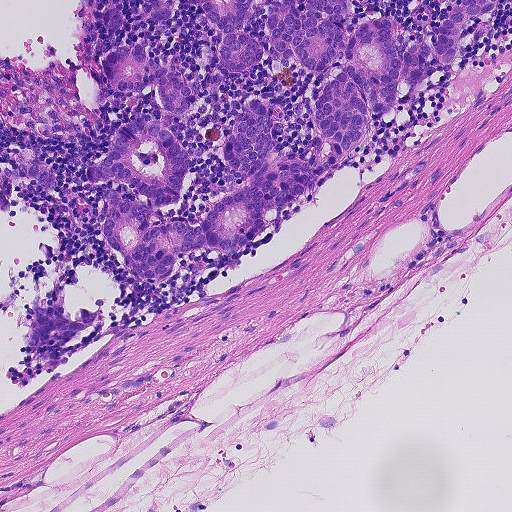
Lymph node section stained with H&E, from a whole-slide image of a breast-cancer sentinel node. Magnification about 10×, about 0.46 mm across the frame.
One annotated tumour region covers about 15% of the frame and lies mostly in its top half.
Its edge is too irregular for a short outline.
The annotated tumour makes up about 15% of the crop.